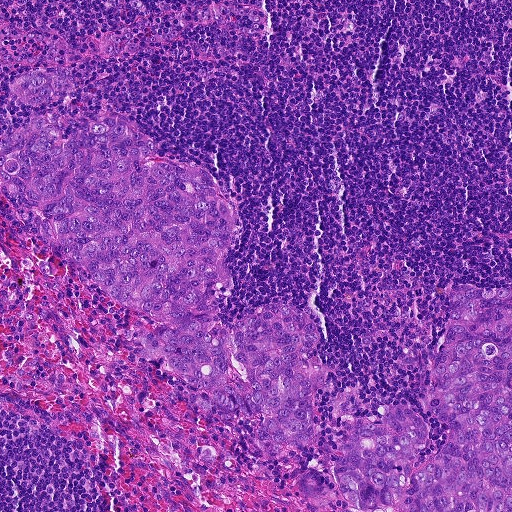
H&E-stained section of a sentinel lymph node (breast cancer), from a whole-slide image, viewed at about 10×: the field is about 0.46 mm across.
Outlines of three tumour regions, largest first (closed clockwise paths, crop pixels): region 1: (110, 112), (154, 140), (147, 162), (208, 171), (233, 217), (234, 282), (216, 296), (225, 329), (268, 304), (318, 332), (308, 363), (328, 377), (312, 439), (266, 454), (265, 414), (225, 410), (150, 357), (143, 335), (168, 326), (47, 243), (0, 179), (0, 149), (35, 120), (66, 137); region 2: (459, 284), (511, 288), (511, 511), (357, 510), (335, 482), (336, 447), (346, 432), (340, 422), (363, 417), (380, 422), (387, 406), (404, 403), (424, 421), (420, 457), (430, 461), (448, 430), (427, 411), (422, 395), (443, 341), (447, 296); region 3: (32, 73), (42, 76), (48, 81), (54, 88), (54, 97), (38, 105), (21, 101), (14, 95), (9, 86), (14, 79), (22, 74).
About 30% of this field is tumour.